Image:
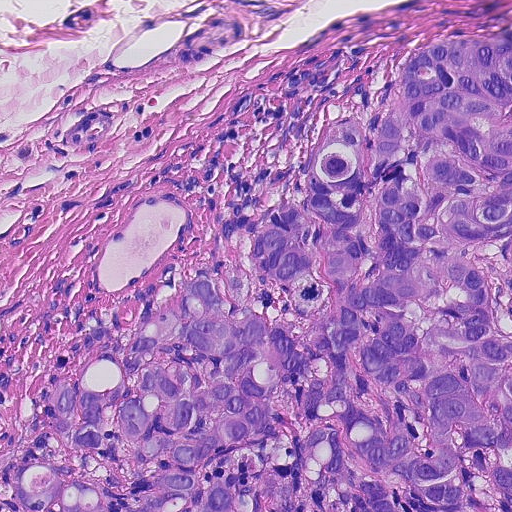
Lymph node section stained with H&E, from a whole-slide image of a breast-cancer sentinel node. Magnification about 20×, about 0.23 mm across the frame.
Question:
Trace the edge of each tumour region in this crop, as (x, y) pixel points.
Answer:
The outlined metastatic tumour's edge, as a closed clockwise path of 16 points: (511, 27), (511, 511), (23, 511), (10, 472), (40, 444), (55, 366), (86, 338), (162, 309), (257, 237), (278, 204), (315, 187), (314, 148), (340, 116), (379, 117), (388, 77), (415, 46).
About 55% of this field is tumour.